This is a crop of a whole-slide image: an H&E-stained breast-cancer sentinel lymph node section at roughly 5× magnification (the crop spans about 1 mm).
Image:
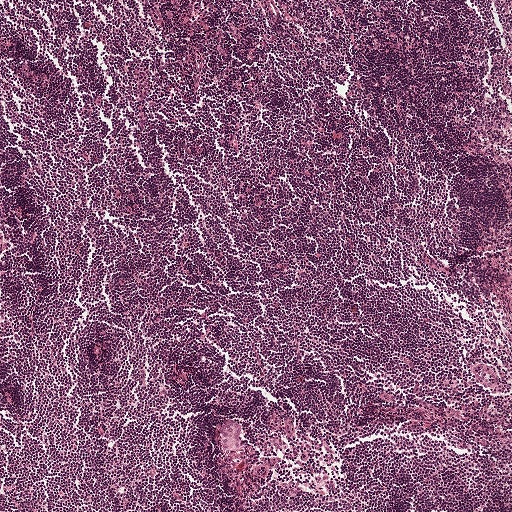
Question:
Does this lymph node field contain metastatic tumour?
Answer:
Yes.
One metastatic tumour region; its boundary, reduced to 9 corners and listed clockwise: (224, 418), (243, 422), (245, 435), (245, 447), (229, 456), (221, 454), (220, 438), (214, 428), (215, 421).
The annotated tumour makes up under 5% of the crop.